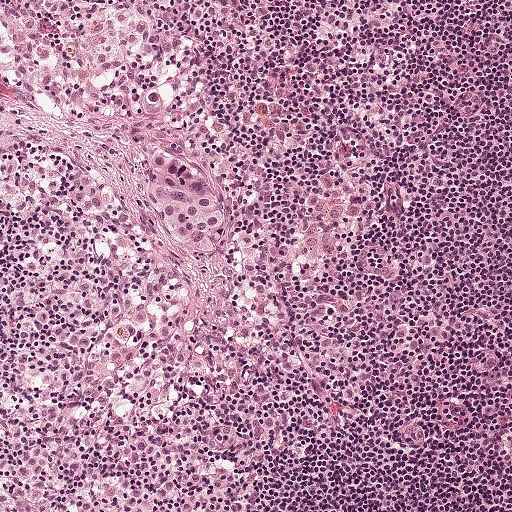
A 0.5-mm field of an H&E-stained sentinel lymph node from a breast-cancer patient (whole-slide image), shown at about 10×.
Question: Does this lymph node field contain metastatic tumour?
Answer: Yes.
The outlined metastatic tumour's edge, as a closed clockwise path of 13 points: (146, 146), (169, 151), (194, 165), (218, 186), (226, 204), (227, 224), (215, 259), (205, 262), (191, 261), (163, 244), (159, 230), (131, 185), (139, 156).
Tumour covers about 5% of the frame.